Question: 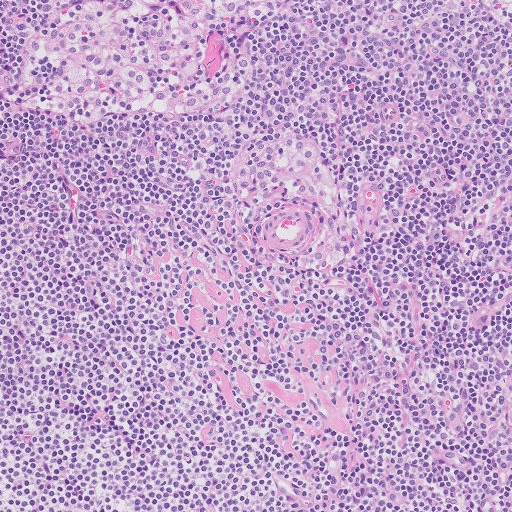
About what magnification does this crop show?

Choices:
 (A) about 10×
 (B) about 20×
 (C) about 5×
 (D) about 40×
 (E) about 2.5×

Answer: (A) about 10×
H&E-stained section of a sentinel lymph node (breast cancer), from a whole-slide image, viewed at about 10×: the field is about 0.51 mm across.